H&E-stained section of a sentinel lymph node (breast cancer), from a whole-slide image, viewed at about 5×: the field is about 1.0 mm across.
Image:
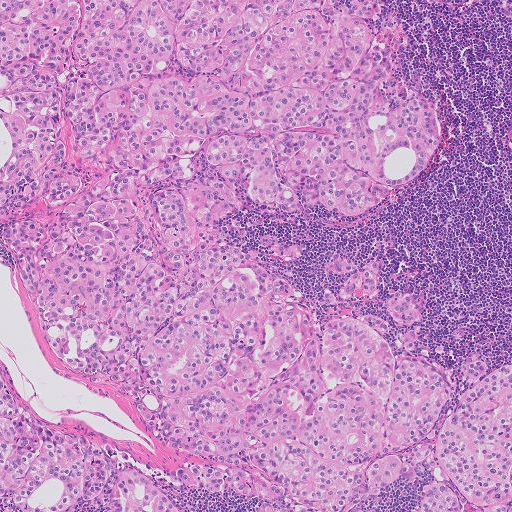
Question:
Where is the metastatic tumour in this field?
Answer:
Outlines of two tumour regions, largest first (closed clockwise paths, crop pixels): region 1: (0, 0), (393, 0), (438, 100), (429, 156), (398, 202), (372, 220), (234, 225), (290, 234), (308, 257), (303, 286), (356, 258), (408, 278), (427, 300), (423, 355), (446, 372), (466, 353), (511, 355), (511, 511), (246, 511), (214, 498), (189, 485), (146, 412), (50, 354), (0, 253); region 2: (0, 360), (10, 368), (20, 408), (41, 426), (68, 434), (98, 436), (166, 491), (185, 511), (0, 511).
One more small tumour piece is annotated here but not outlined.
About 80% of the image area is annotated as tumour.